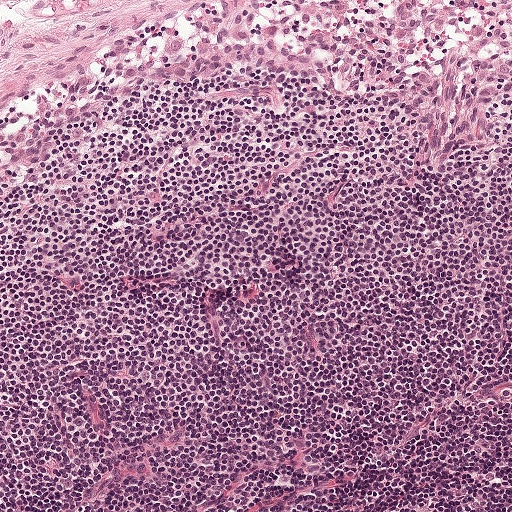
Lymph node section stained with H&E, from a whole-slide image of a breast-cancer sentinel node. Magnification about 10×, about 0.5 mm across the frame.
Question: Is any metastatic breast cancer visible in this crop?
Answer: No: no metastatic tumour is outlined anywhere in this field.